Question: 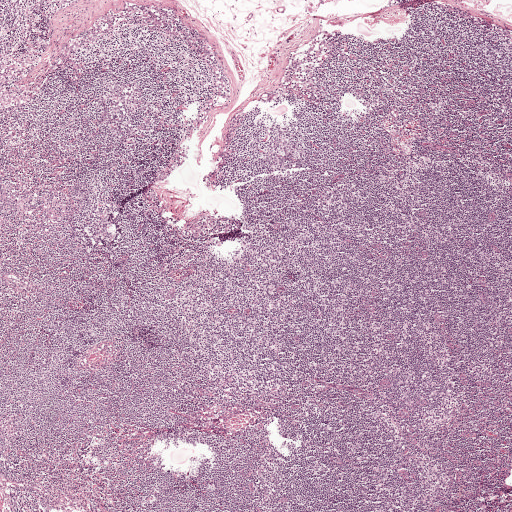
At roughly what magnification is this field shown?

Choices:
 (A) about 10×
 (B) about 5×
 (C) about 20×
 (D) about 40×
 (E) about 2.5×

Answer: (E) about 2.5×
Lymph node section stained with H&E, from a whole-slide image of a breast-cancer sentinel node. Magnification about 2.5×, about 2.0 mm across the frame.